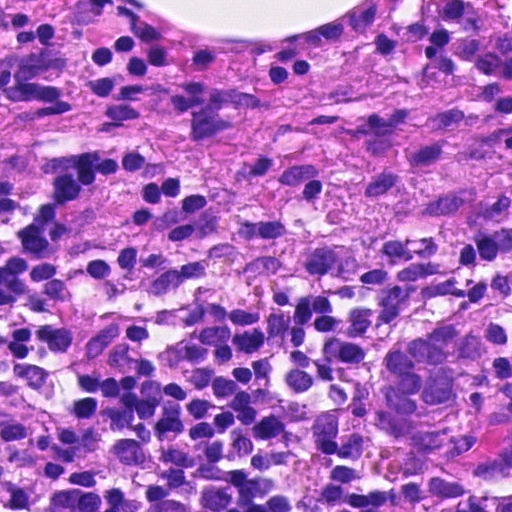
Lymph node section stained with H&E, from a whole-slide image of a breast-cancer sentinel node. Magnification about 40×, about 0.12 mm across the frame.
The outlined metastatic tumour's edge, as a closed clockwise path of 6 points: (475, 315), (500, 344), (473, 411), (407, 434), (360, 383), (402, 325).
Tumour covers about 5% of the frame.